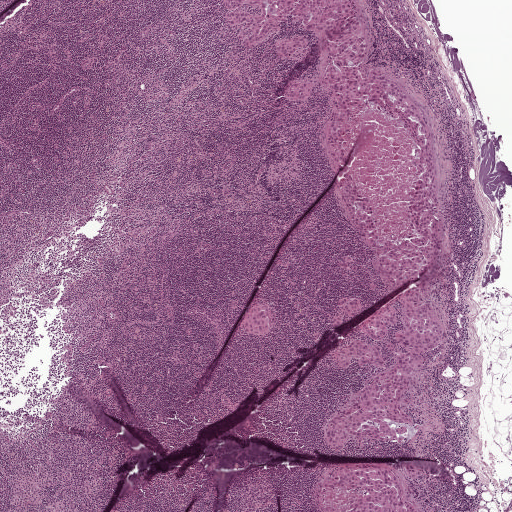
Lymph node section stained with H&E, from a whole-slide image of a breast-cancer sentinel node. Magnification about 2.5×, about 2.0 mm across the frame.
Outlines of four tumour regions, largest first (closed clockwise paths, crop pixels): region 1: (357, 0), (364, 79), (388, 69), (428, 116), (441, 253), (431, 293), (444, 334), (408, 381), (408, 442), (325, 446), (331, 420), (394, 362), (386, 341), (406, 352), (388, 329), (381, 343), (384, 367), (329, 357), (348, 340), (378, 342), (360, 329), (385, 304), (401, 325), (396, 299), (337, 204), (325, 89), (296, 103), (283, 94), (316, 72), (322, 40), (276, 55), (278, 39), (309, 32), (289, 17), (242, 50), (251, 29), (208, 3); region 2: (412, 462), (418, 470), (400, 477), (420, 511), (322, 511), (315, 496), (315, 487), (326, 472), (335, 467), (344, 464), (394, 466); region 3: (264, 306), (271, 318), (271, 326), (268, 332), (262, 335), (255, 335), (243, 328), (244, 321), (251, 308); region 4: (347, 298), (358, 300), (360, 307), (354, 314), (344, 316), (342, 327), (335, 327), (331, 322), (338, 308), (337, 301).
About 15% of the image area is annotated as tumour.